This is a crop of a whole-slide image: an H&E-stained breast-cancer sentinel lymph node section at roughly 5× magnification (the crop spans about 1 mm).
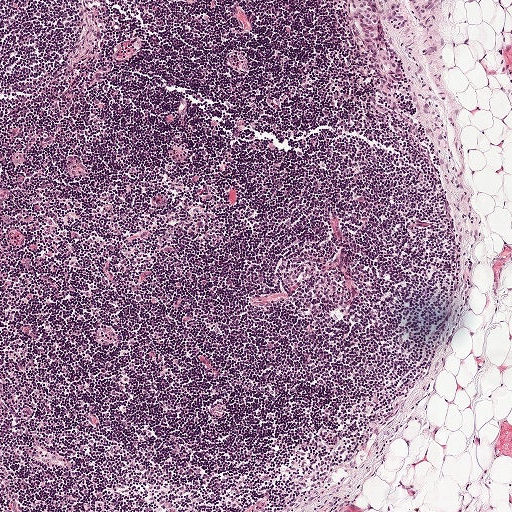
Question: Is there metastatic carcinoma in this field?
Answer: Yes.
Tumour region outline (a closed clockwise path, crop pixels): (345, 0), (374, 0), (384, 24), (384, 39), (391, 44), (397, 54), (404, 80), (398, 81), (390, 77), (380, 61), (358, 40), (346, 14).
The annotated tumour makes up under 5% of the crop.